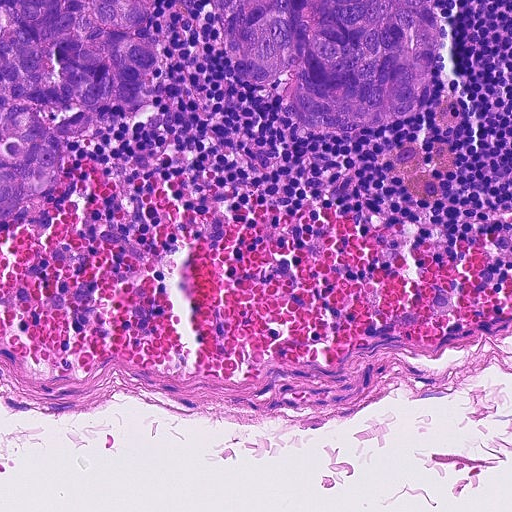
A 0.23-mm field of an H&E-stained sentinel lymph node from a breast-cancer patient (whole-slide image), shown at about 20×.
Outlines of two tumour regions, largest first (closed clockwise paths, crop pixels): region 1: (0, 0), (147, 0), (160, 56), (140, 82), (136, 116), (70, 139), (56, 135), (64, 169), (58, 186), (34, 211), (0, 221); region 2: (212, 0), (430, 0), (438, 12), (432, 98), (424, 113), (374, 128), (322, 131), (288, 120), (282, 86), (290, 69), (261, 88), (244, 84), (232, 72).
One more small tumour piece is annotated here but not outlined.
The annotated tumour makes up about 20% of the crop.